H&E-stained section of a sentinel lymph node (breast cancer), from a whole-slide image, viewed at about 2.5×: the field is about 2.0 mm across.
Image:
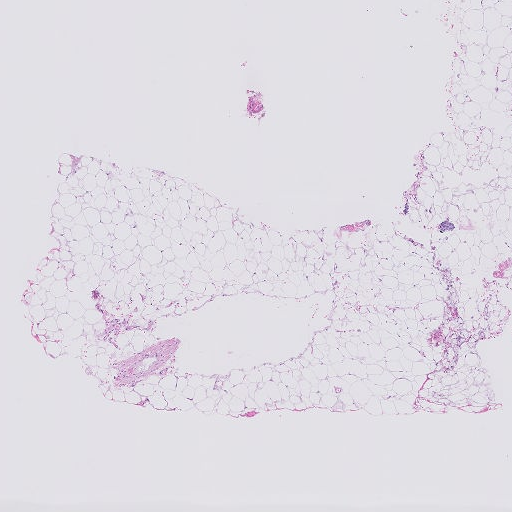
Question:
Trace the edge of each tumour region in this crop, as (x, y) pixel points.
Answer:
Outlines of two tumour regions, largest first (closed clockwise paths, crop pixels): region 1: (448, 217), (454, 222), (458, 230), (441, 232), (435, 228), (441, 218); region 2: (405, 198), (411, 200), (408, 216), (400, 214).
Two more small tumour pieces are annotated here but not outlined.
The annotated tumour makes up under 5% of the crop.